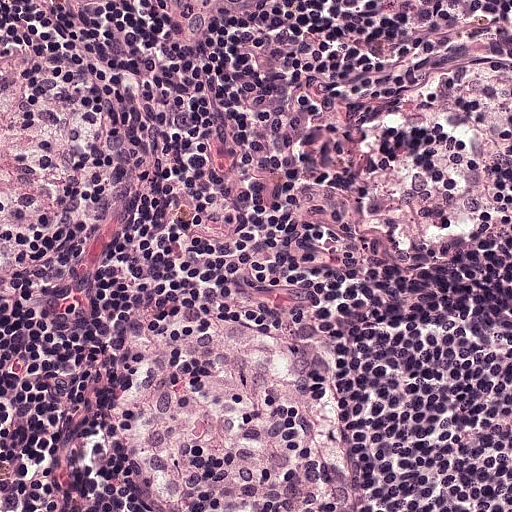
H&E-stained section of a sentinel lymph node (breast cancer), from a whole-slide image, viewed at about 20×: the field is about 0.25 mm across.
Question: Does this lymph node field contain metastatic tumour?
Answer: No. No metastatic tumour is outlined in this field.